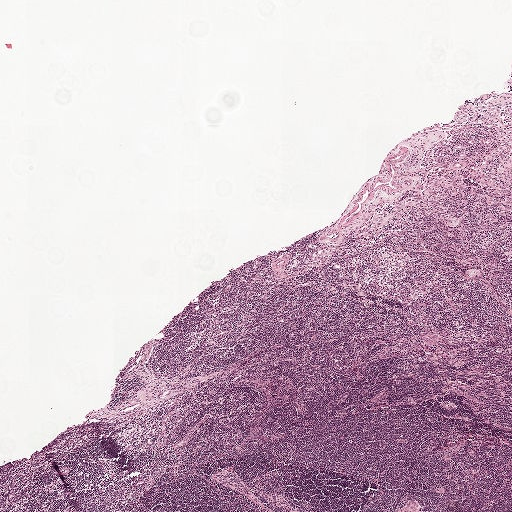
Lymph node section stained with H&E, from a whole-slide image of a breast-cancer sentinel node. Magnification about 2.5×, about 2.0 mm across the frame.